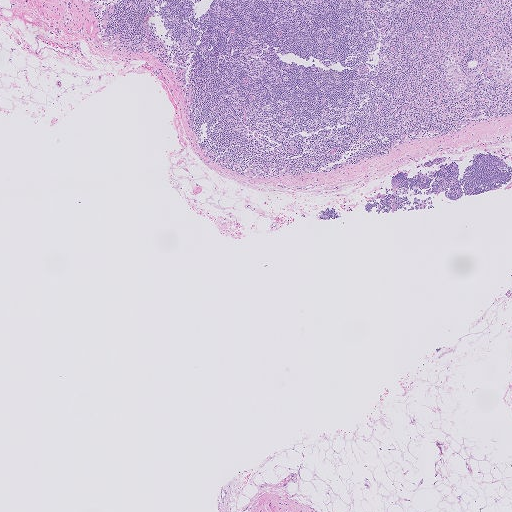
H&E-stained section of a sentinel lymph node (breast cancer), from a whole-slide image, viewed at about 2.5×: the field is about 2.0 mm across.
Two metastatic tumour regions, each outlined as a closed clockwise path in crop pixels (x, y), largest first: region 1: (450, 155), (450, 159), (434, 168), (421, 169), (414, 167), (418, 162), (435, 156); region 2: (424, 198), (433, 199), (433, 204), (429, 205), (422, 210), (410, 211), (401, 210), (404, 206), (407, 206).
The annotated tumour makes up under 5% of the crop.